Image:
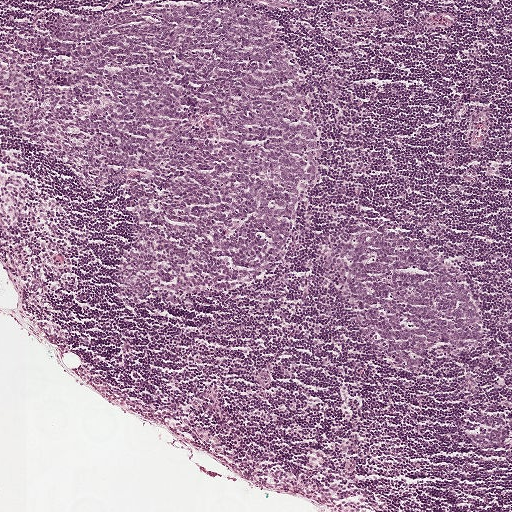
This is a crop of a whole-slide image: an H&E-stained breast-cancer sentinel lymph node section at roughly 5× magnification (the crop spans about 1 mm).
Question:
Does this lymph node field contain metastatic tumour?
Answer:
No: no metastatic tumour is outlined anywhere in this field.